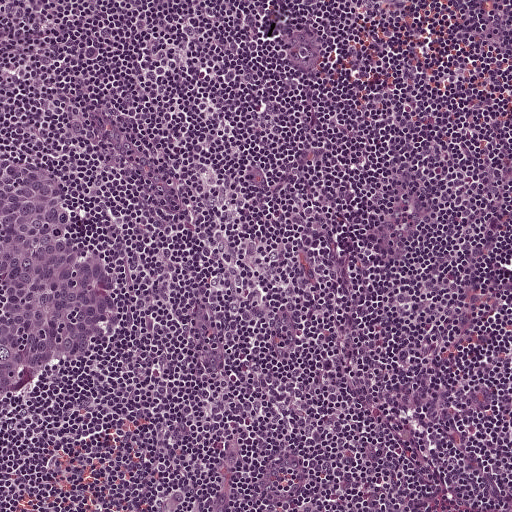
Lymph node section stained with H&E, from a whole-slide image of a breast-cancer sentinel node. Magnification about 10×, about 0.5 mm across the frame.
Tumour region outline (a closed clockwise path, crop pixels): (0, 149), (36, 159), (64, 180), (88, 246), (116, 267), (119, 288), (102, 319), (97, 352), (85, 364), (52, 374), (0, 420).
About 10% of this field is tumour.